A 0.93-mm field of an H&E-stained sentinel lymph node from a breast-cancer patient (whole-slide image), shown at about 5×.
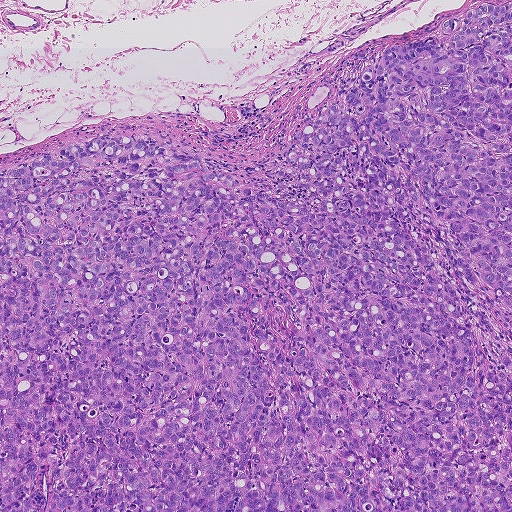
One metastatic tumour region; its boundary, reduced to 17 corners and listed clockwise: (507, 3), (511, 511), (0, 511), (0, 173), (99, 136), (150, 138), (267, 199), (314, 208), (316, 194), (277, 174), (296, 127), (362, 82), (386, 47), (445, 41), (442, 22), (460, 27), (478, 5).
About 80% of the image area is annotated as tumour.